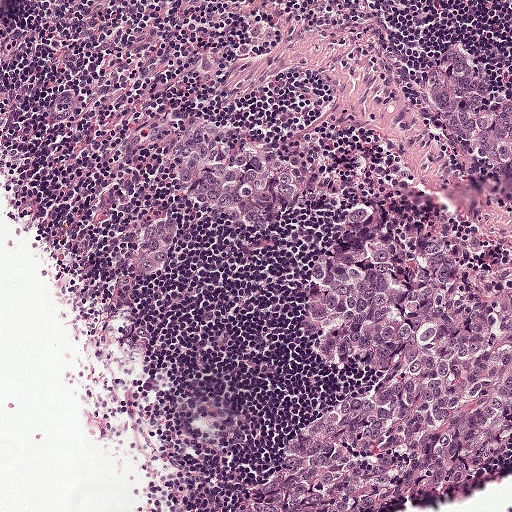
A 0.5-mm field of an H&E-stained sentinel lymph node from a breast-cancer patient (whole-slide image), shown at about 10×.
Question: Does this lymph node field contain metastatic tumour?
Answer: Yes.
Boundaries of two metastatic tumour regions, simplified and listed clockwise, largest first: region 1: (170, 111), (238, 124), (270, 160), (377, 176), (511, 261), (508, 422), (490, 454), (308, 511), (233, 511), (254, 467), (380, 374), (372, 358), (328, 360), (309, 327), (362, 201), (311, 188), (247, 226), (196, 196), (158, 263), (140, 267), (137, 229), (180, 185), (142, 126); region 2: (468, 45), (483, 89), (494, 94), (511, 86), (511, 208), (444, 124), (433, 89), (434, 63), (443, 52).
About 30% of the image area is annotated as tumour.